Image:
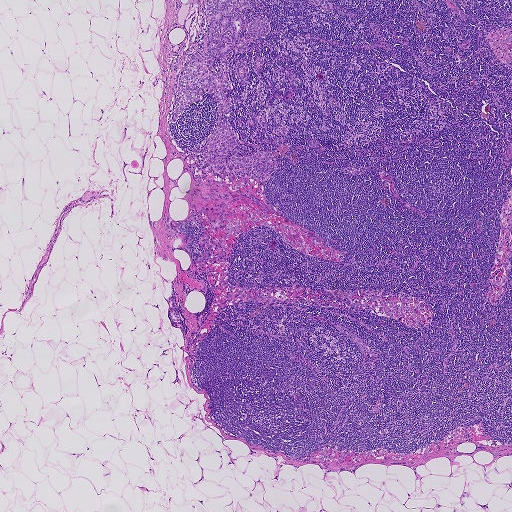
A 1.9-mm field of an H&E-stained sentinel lymph node from a breast-cancer patient (whole-slide image), shown at about 2.5×.
Question:
Show where the tumour is in this image.
Answer:
One metastatic tumour region; its boundary, reduced to 40 corners and listed clockwise: (246, 0), (247, 25), (257, 15), (270, 22), (262, 38), (249, 38), (247, 27), (239, 38), (248, 47), (240, 54), (245, 85), (235, 69), (239, 54), (227, 53), (232, 88), (223, 90), (232, 106), (225, 118), (251, 145), (235, 146), (232, 154), (285, 144), (284, 154), (297, 154), (296, 165), (273, 158), (275, 170), (262, 182), (221, 180), (192, 160), (190, 151), (217, 125), (213, 92), (202, 91), (203, 101), (175, 123), (168, 119), (175, 77), (206, 30), (206, 2).
Tumour covers about 5% of the frame.